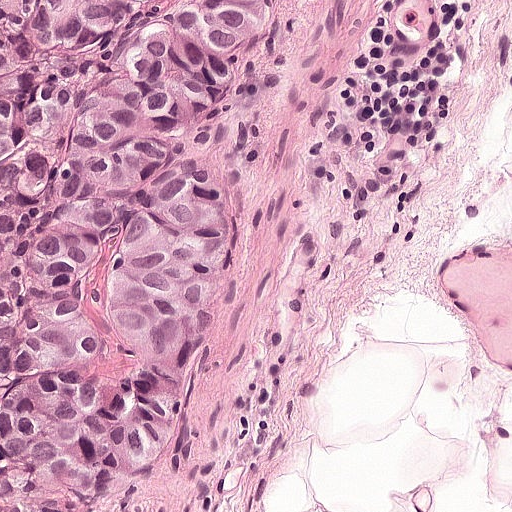
Lymph node section stained with H&E, from a whole-slide image of a breast-cancer sentinel node. Magnification about 20×, about 0.25 mm across the frame.
Tumour region outline (a closed clockwise path, crop pixels): (0, 0), (286, 0), (266, 150), (194, 352), (101, 506), (0, 511).
The annotated tumour makes up about 40% of the crop.